Image:
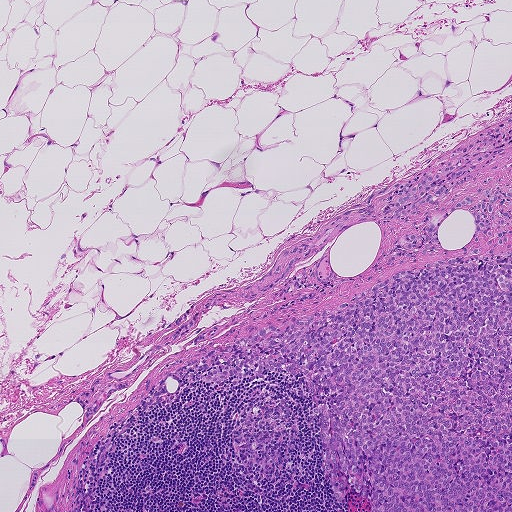
This is a crop of a whole-slide image: an H&E-stained breast-cancer sentinel lymph node section at roughly 5× magnification (the crop spans about 0.93 mm).
Question:
Does this lymph node field contain metastatic tumour?
Answer:
Yes.
The outlined metastatic tumour's edge, as a closed clockwise path of 24 points: (507, 147), (453, 191), (511, 176), (511, 511), (370, 511), (353, 489), (337, 500), (313, 407), (337, 401), (285, 372), (216, 385), (201, 378), (254, 351), (236, 340), (466, 256), (476, 222), (458, 209), (436, 231), (434, 256), (388, 265), (415, 226), (390, 220), (390, 207), (455, 157).
About 20% of the image area is annotated as tumour.